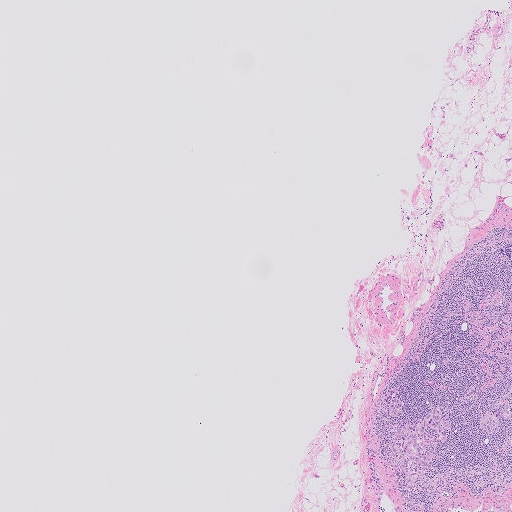
A 2.0-mm field of an H&E-stained sentinel lymph node from a breast-cancer patient (whole-slide image), shown at about 2.5×.
Outlines of four tumour regions, largest first (closed clockwise paths, crop pixels): region 1: (435, 405), (441, 405), (447, 412), (450, 424), (444, 442), (435, 448), (428, 446), (428, 449), (435, 452), (432, 469), (426, 470), (412, 466), (404, 471), (401, 469), (398, 478), (394, 477), (391, 470), (399, 466), (391, 451), (391, 444), (401, 441), (401, 428), (405, 423), (422, 418); region 2: (394, 387), (399, 389), (396, 395), (402, 399), (402, 406), (395, 417), (388, 416), (383, 410), (379, 397), (384, 391); region 3: (494, 411), (498, 421), (496, 434), (489, 435), (485, 430), (479, 427), (478, 424), (484, 414); region 4: (509, 402), (511, 409), (511, 418), (511, 420), (507, 421), (501, 419), (499, 415), (501, 408), (503, 405), (506, 403).
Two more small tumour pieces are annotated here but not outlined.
The annotated tumour makes up under 5% of the crop.